Image:
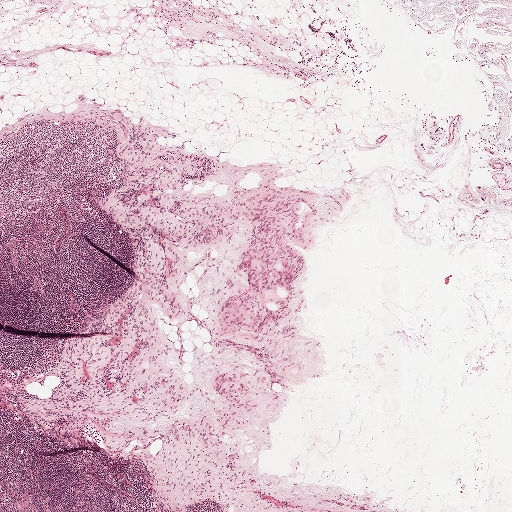
This is a crop of a whole-slide image: an H&E-stained breast-cancer sentinel lymph node section at roughly 2.5× magnification (the crop spans about 2.0 mm).
Question:
Is there metastatic carcinoma in this field?
Answer:
No: no metastatic tumour is outlined anywhere in this field.